This is a crop of a whole-slide image: an H&E-stained breast-cancer sentinel lymph node section at roughly 5× magnification (the crop spans about 1 mm).
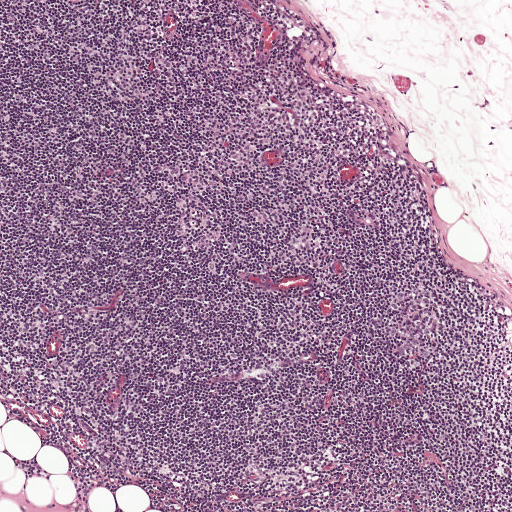
Metastatic tumour outline, simplified to 10 points and listed clockwise in crop pixels (x, y): (348, 208), (362, 208), (371, 211), (381, 217), (383, 226), (382, 232), (377, 232), (363, 230), (345, 215), (345, 210).
The annotated tumour makes up under 5% of the crop.